Question: 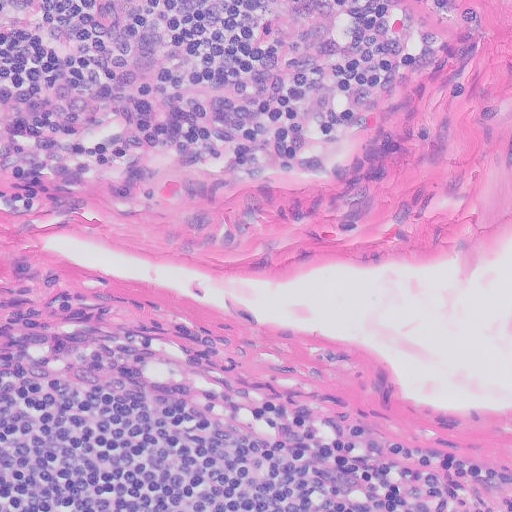
At roughly what magnification is this field shown?

Choices:
 (A) about 2.5×
 (B) about 5×
 (C) about 10×
 (D) about 20×
 (E) about 40×

Answer: (D) about 20×
H&E-stained section of a sentinel lymph node (breast cancer), from a whole-slide image, viewed at about 20×: the field is about 0.26 mm across.